H&E-stained section of a sentinel lymph node (breast cancer), from a whole-slide image, viewed at about 2.5×: the field is about 1.9 mm across.
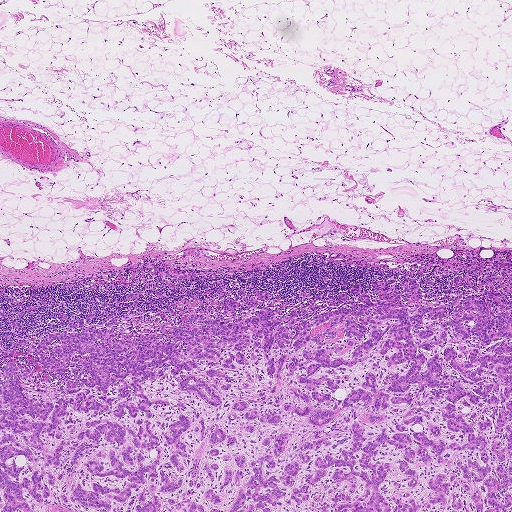
Three metastatic tumour regions, each outlined as a closed clockwise path in crop pixels (x, y), largest first: region 1: (488, 275), (510, 298), (511, 511), (0, 511), (0, 367), (33, 358), (18, 340), (80, 332), (58, 312), (144, 334), (158, 309), (238, 320), (319, 293), (317, 313), (392, 278), (404, 300), (407, 277), (409, 314), (485, 302); region 2: (218, 286), (222, 287), (223, 291), (228, 292), (226, 296), (233, 299), (237, 297), (239, 288), (243, 288), (248, 296), (256, 298), (252, 290), (256, 288), (272, 293), (268, 300), (242, 311), (240, 308), (232, 309), (226, 313), (220, 309), (220, 298), (214, 293); region 3: (188, 248), (204, 250), (208, 251), (209, 255), (214, 259), (203, 256), (200, 257), (184, 255), (183, 251).
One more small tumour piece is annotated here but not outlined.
About 40% of this field is tumour.